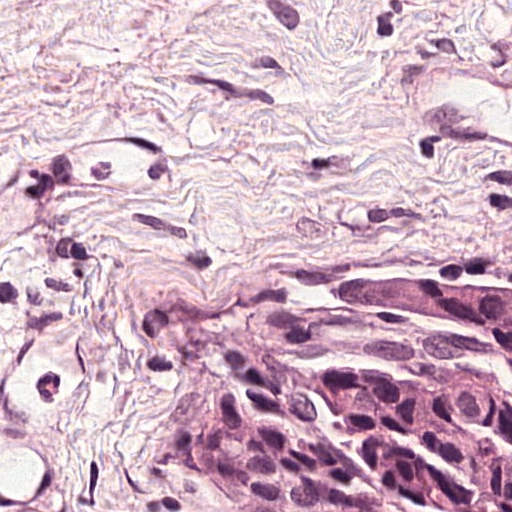
Lymph node section stained with H&E, from a whole-slide image of a breast-cancer sentinel node. Magnification about 40×, about 0.12 mm across the frame.
Tumour region outline (a closed clockwise path, crop pixels): (323, 276), (511, 290), (511, 511), (209, 511), (188, 498), (164, 416), (193, 329).
About 30% of this field is tumour.